A 1-mm field of an H&E-stained sentinel lymph node from a breast-cancer patient (whole-slide image), shown at about 5×.
Image:
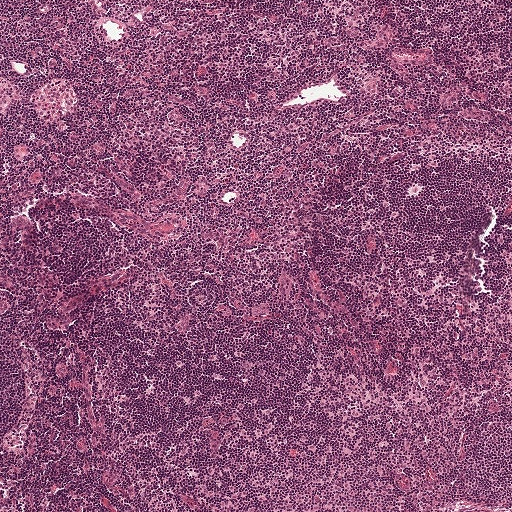
Question:
Is there metastatic carcinoma in this field?
Answer:
No. No metastatic tumour is outlined in this field.